H&E-stained section of a sentinel lymph node (breast cancer), from a whole-slide image, viewed at about 10×: the field is about 0.5 mm across.
Question: 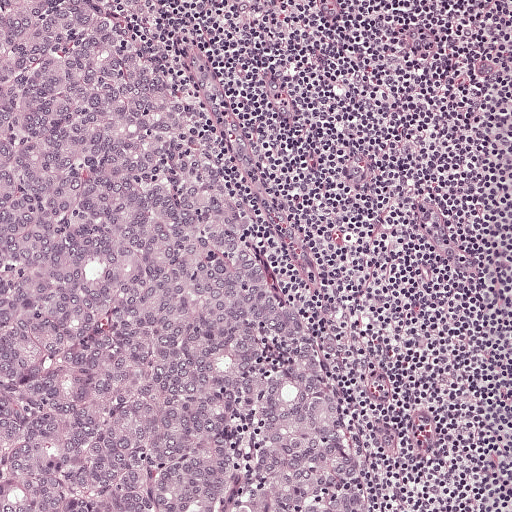
About how much of this crop is taken up by metastatic carcinoma?

Choices:
 (A) about 10% to 20%
 (B) about 5% or less
 (C) about 50% or more
 (D) about 25% to 45%
 (E) none: no tumour is outlined

Answer: (C) about 50% or more
About 55% of the field is tumour.
Tumour region outline (a closed clockwise path, crop pixels): (0, 0), (143, 0), (329, 339), (375, 511), (0, 511).